A 1-mm field of an H&E-stained sentinel lymph node from a breast-cancer patient (whole-slide image), shown at about 5×.
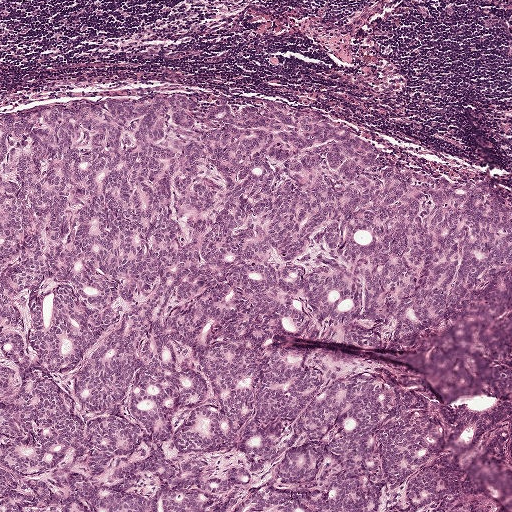
Question: Where is the metastatic tumour in this field?
Answer: The outlined metastatic tumour's edge, as a closed clockwise path of 17 points: (108, 92), (258, 92), (511, 203), (511, 267), (408, 332), (268, 335), (295, 352), (402, 368), (446, 404), (468, 393), (511, 397), (511, 465), (422, 416), (442, 455), (497, 511), (0, 511), (0, 113).
About 70% of this field is tumour.